Question: 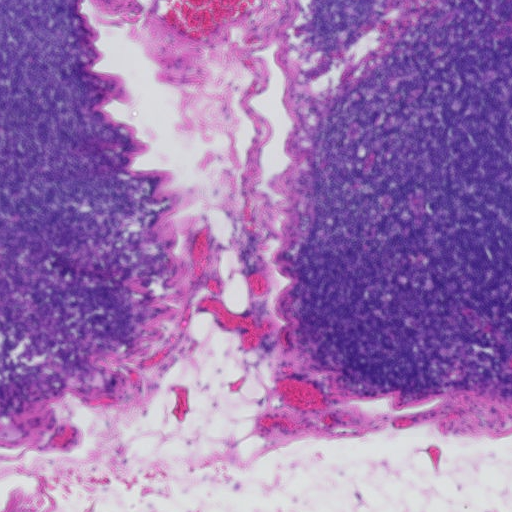
About what magnification does this crop show?

Choices:
 (A) about 5×
 (B) about 40×
 (C) about 20×
 (D) about 2.5×
 (E) about 10×

Answer: (A) about 5×
This is a crop of a whole-slide image: an H&E-stained breast-cancer sentinel lymph node section at roughly 5× magnification (the crop spans about 0.93 mm).